Image:
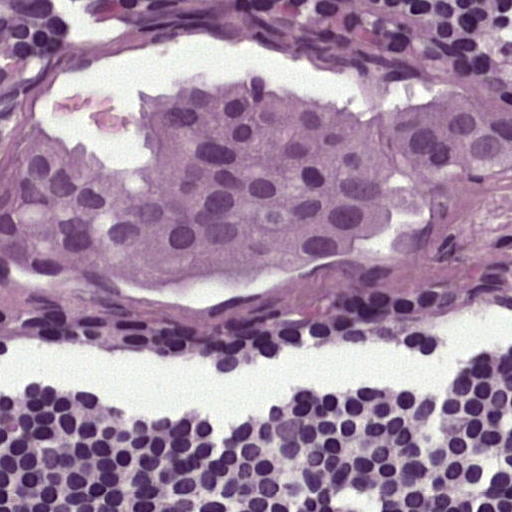
H&E-stained section of a sentinel lymph node (breast cancer), from a whole-slide image, viewed at about 40×: the field is about 0.12 mm across.
Question:
Describe where the metastatic carcinoma lies in this crop.
Answer:
Tumour region outline (a closed clockwise path, crop pixels): (252, 73), (345, 100), (405, 103), (460, 88), (511, 104), (511, 173), (445, 192), (430, 215), (402, 221), (386, 250), (160, 289), (0, 265), (0, 143), (47, 111), (129, 162), (134, 104), (154, 86).
Tumour covers about 30% of the frame.